Image:
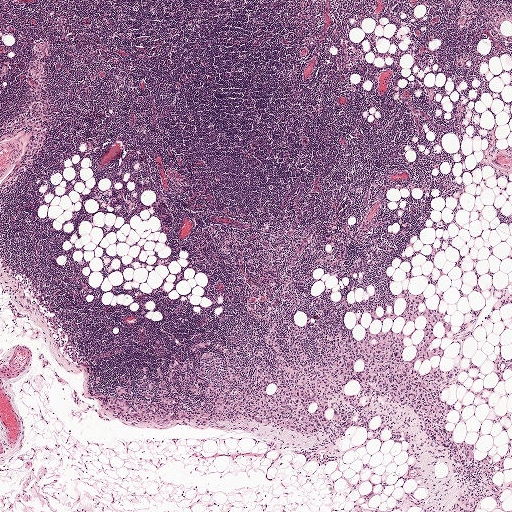
This is a crop of a whole-slide image: an H&E-stained breast-cancer sentinel lymph node section at roughly 2.5× magnification (the crop spans about 2.0 mm).
Question:
Is there metastatic carcinoma in this field?
Answer:
Yes.
Outlines of two tumour regions, largest first (closed clockwise paths, crop pixels): region 1: (509, 282), (511, 323), (505, 304), (462, 341), (479, 380), (437, 393), (463, 402), (444, 428), (477, 458), (508, 436), (465, 388), (494, 385), (494, 414), (511, 409), (511, 456), (492, 479), (511, 511), (486, 497), (447, 511), (456, 467), (396, 407), (378, 442), (355, 427), (332, 443), (104, 410), (113, 383), (268, 325), (361, 339), (362, 311), (374, 333), (400, 329), (407, 359), (426, 318), (373, 315), (408, 289), (450, 325), (433, 339), (446, 370), (465, 313), (482, 321); region 2: (499, 340), (501, 346), (501, 356), (504, 358), (509, 358), (511, 356), (511, 375), (510, 371), (507, 368), (505, 368), (502, 372), (501, 374), (503, 379), (503, 381), (497, 380), (496, 374), (492, 373), (492, 372), (493, 365), (491, 360), (494, 358), (497, 352), (497, 347), (492, 346), (492, 344).
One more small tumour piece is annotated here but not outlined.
Tumour covers about 15% of the frame.